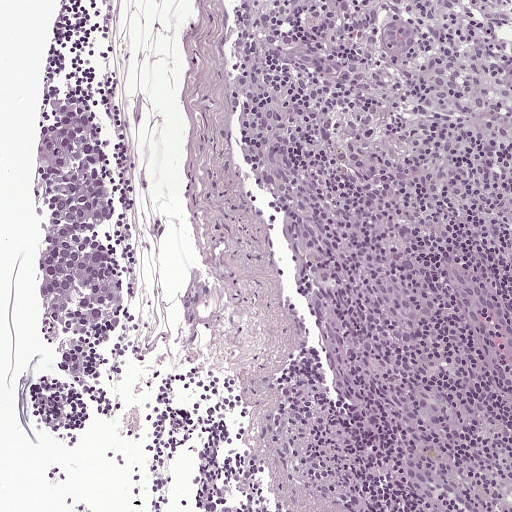
A 0.5-mm field of an H&E-stained sentinel lymph node from a breast-cancer patient (whole-slide image), shown at about 10×.
Question: Outline the metastatic carcinoma in this image, as closed paths of (x, y) pixel coordinates.
Answer: Metastatic tumour outline, simplified to 19 points and listed clockwise in crop pixels (x, y): (67, 90), (88, 101), (100, 125), (106, 172), (114, 190), (114, 211), (96, 224), (118, 286), (116, 307), (88, 343), (86, 365), (72, 380), (42, 316), (32, 269), (43, 222), (32, 155), (34, 134), (53, 123), (50, 102).
The annotated tumour makes up about 5% of the crop.